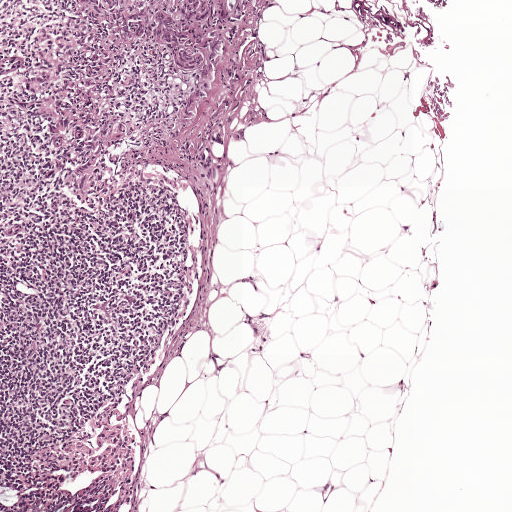
H&E-stained section of a sentinel lymph node (breast cancer), from a whole-slide image, viewed at about 5×: the field is about 1 mm across.
Tumour region outline (a closed clockwise path, crop pixels): (60, 0), (247, 0), (202, 111), (185, 120), (193, 76), (144, 39), (116, 57), (105, 99), (128, 131), (116, 146), (117, 185), (104, 193), (81, 200), (72, 194), (72, 173), (86, 137), (82, 129), (60, 136), (40, 119), (24, 93), (36, 32), (73, 17).
About 10% of this field is tumour.